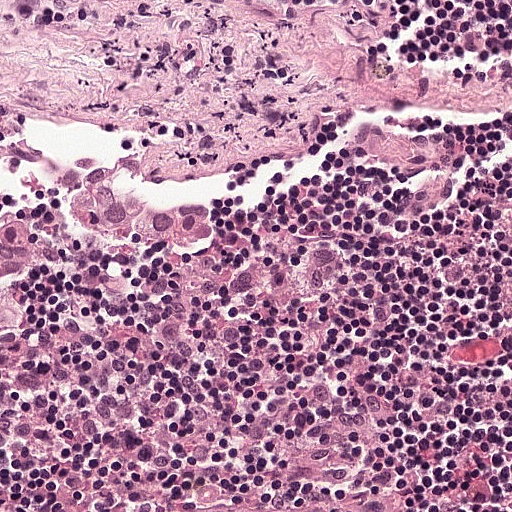
Lymph node section stained with H&E, from a whole-slide image of a breast-cancer sentinel node. Magnification about 20×, about 0.25 mm across the frame.
Two metastatic tumour regions, each outlined as a closed clockwise path in crop pixels (x, y), largest first: region 1: (86, 174), (98, 174), (145, 198), (194, 196), (222, 214), (218, 230), (202, 244), (170, 252), (110, 248), (63, 217), (58, 204), (71, 183); region 2: (0, 206), (6, 206), (28, 209), (34, 217), (37, 224), (37, 250), (29, 264), (21, 267), (21, 270), (12, 275), (13, 287), (30, 290), (36, 294), (34, 310), (16, 332), (14, 337), (2, 345).
The annotated tumour makes up about 5% of the crop.